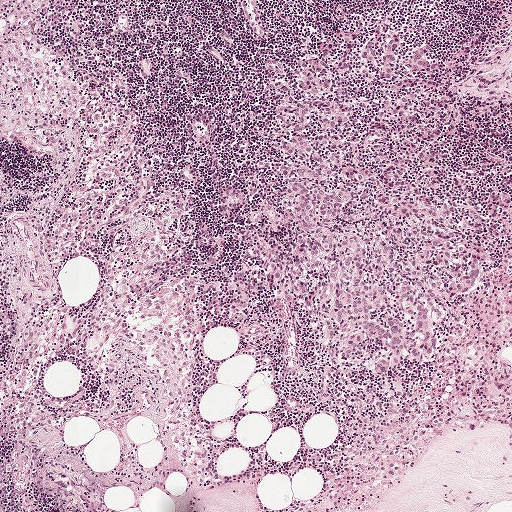
A 1-mm field of an H&E-stained sentinel lymph node from a breast-cancer patient (whole-slide image), shown at about 5×.
Question: Is there metastatic carcinoma in this field?
Answer: Yes.
The outlined metastatic tumour's edge, as a closed clockwise path of 24 points: (374, 31), (406, 37), (406, 67), (413, 48), (433, 43), (429, 57), (457, 63), (463, 128), (440, 183), (473, 258), (483, 250), (473, 289), (448, 295), (433, 355), (418, 359), (412, 346), (389, 376), (339, 363), (265, 263), (294, 240), (268, 84), (303, 98), (306, 58), (362, 55).
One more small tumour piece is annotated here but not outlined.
About 20% of the image area is annotated as tumour.